Lymph node section stained with H&E, from a whole-slide image of a breast-cancer sentinel node. Magnification about 20×, about 0.25 mm across the frame.
Image:
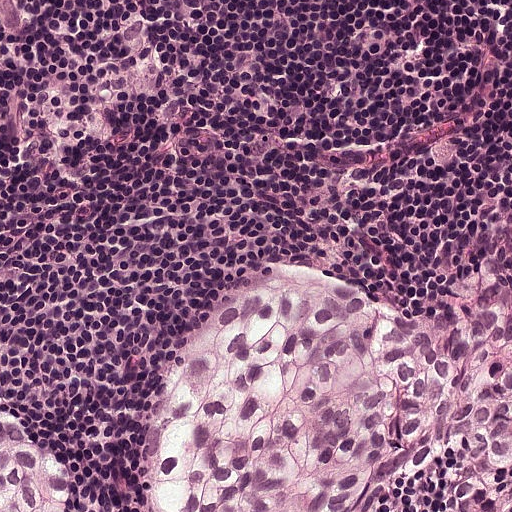
Question:
Which parts of this field are metastatic tumour? Answer with the outline of each region, in pixels.
Answer:
Boundaries of two metastatic tumour regions, simplified and listed clockwise, largest first: region 1: (510, 230), (511, 511), (464, 511), (453, 456), (439, 445), (376, 511), (150, 511), (147, 466), (169, 378), (219, 279), (300, 254), (402, 306), (424, 304), (472, 286), (480, 252); region 2: (0, 416), (32, 424), (67, 452), (74, 466), (70, 510), (0, 511).
Tumour covers about 30% of the frame.